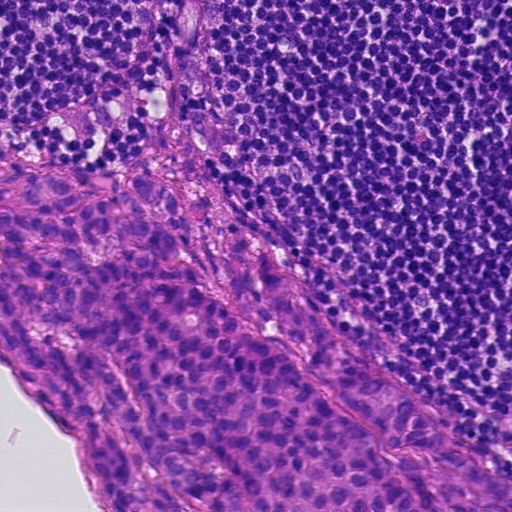
Lymph node section stained with H&E, from a whole-slide image of a breast-cancer sentinel node. Magnification about 20×, about 0.23 mm across the frame.
Metastatic tumour outline, simplified to 10 points and listed clockwise in crop pixels (x, y): (0, 154), (178, 175), (277, 246), (352, 346), (506, 473), (511, 466), (511, 511), (99, 511), (70, 438), (0, 366).
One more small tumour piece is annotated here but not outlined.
About 45% of this field is tumour.